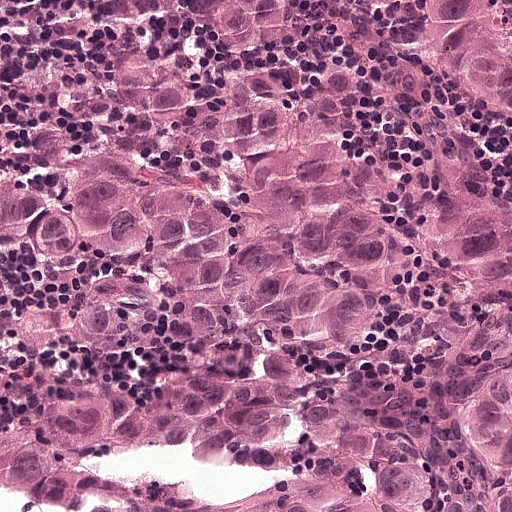
Lymph node section stained with H&E, from a whole-slide image of a breast-cancer sentinel node. Magnification about 20×, about 0.25 mm across the frame.
Tumour region outline (a closed clockwise path, crop pixels): (511, 0), (511, 511), (0, 511), (0, 123), (68, 38), (118, 2).
The annotated tumour makes up about 95% of the crop.